Image:
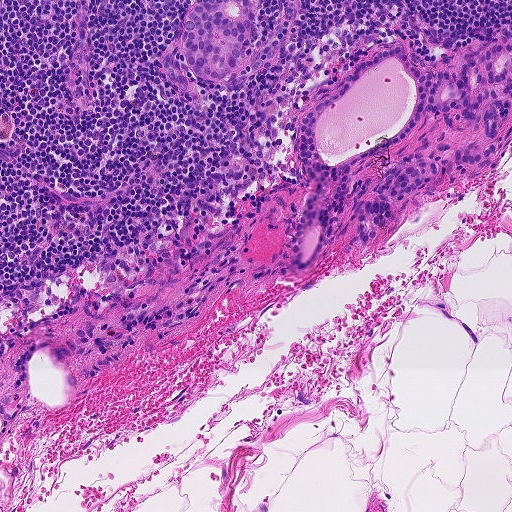
H&E-stained section of a sentinel lymph node (breast cancer), from a whole-slide image, viewed at about 10×: the field is about 0.46 mm across.
Question:
Is there metastatic carcinoma in this field?
Answer:
Yes.
Outlines of four tumour regions, largest first (closed clockwise paths, crop pixels): region 1: (511, 40), (511, 72), (489, 87), (504, 101), (500, 134), (477, 136), (460, 109), (424, 115), (404, 141), (349, 172), (347, 196), (330, 214), (322, 248), (304, 271), (292, 255), (313, 182), (298, 164), (301, 119), (355, 64), (390, 46), (406, 46), (423, 74), (458, 76), (465, 62); region 2: (195, 0), (257, 2), (257, 10), (247, 55), (248, 63), (229, 80), (220, 82), (204, 80), (190, 69), (182, 54), (184, 20); region 3: (418, 153), (437, 165), (435, 183), (405, 201), (397, 202), (388, 200), (392, 207), (393, 216), (389, 224), (381, 228), (373, 243), (364, 245), (358, 240), (354, 224), (348, 222), (352, 208), (358, 202), (375, 197), (373, 191), (380, 176), (409, 154); region 4: (494, 143), (496, 148), (495, 154), (472, 166), (454, 164), (456, 148), (462, 150), (464, 154), (473, 155).
The annotated tumour makes up about 10% of the crop.

Image:
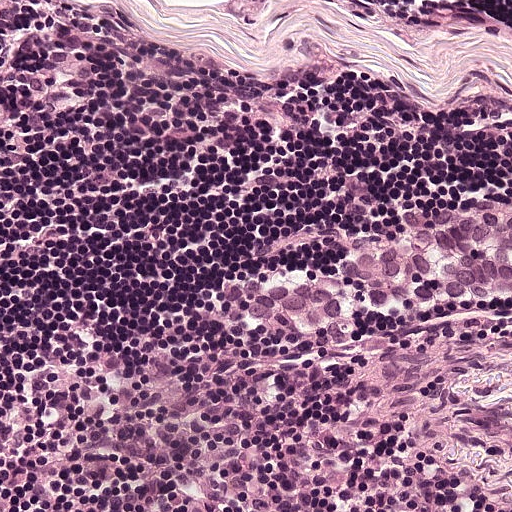
H&E-stained section of a sentinel lymph node (breast cancer), from a whole-slide image, viewed at about 20×: the field is about 0.25 mm across.
Question:
Is there metastatic carcinoma in this field?
Answer:
Yes.
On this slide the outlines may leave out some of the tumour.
The outlined metastatic tumour's edge, as a closed clockwise path of 16 points: (511, 200), (511, 286), (436, 308), (362, 310), (324, 331), (310, 330), (292, 317), (243, 318), (226, 292), (226, 283), (247, 271), (326, 264), (362, 232), (394, 224), (412, 206), (450, 210).
About 10% of the image area is annotated as tumour.

Image:
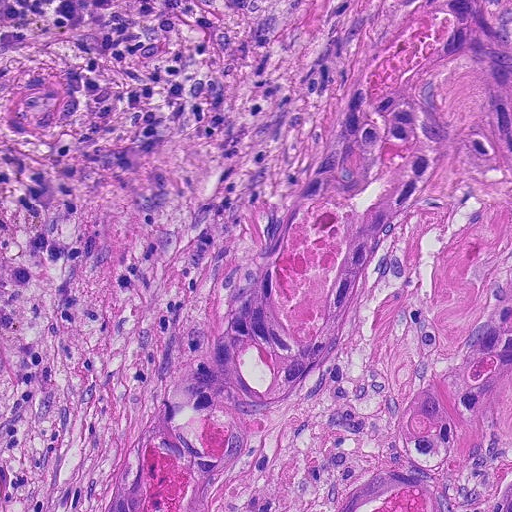
This is a crop of a whole-slide image: an H&E-stained breast-cancer sentinel lymph node section at roughly 20× magnification (the crop spans about 0.23 mm).
Question:
Is there metastatic carcinoma in this field?
Answer:
Yes.
Metastatic tumour outline, simplified to 10 points and listed clockwise in crop pixels (x, y): (410, 0), (504, 0), (511, 511), (100, 511), (120, 456), (237, 302), (274, 211), (334, 132), (338, 82), (366, 40).
About 50% of this field is tumour.

Image:
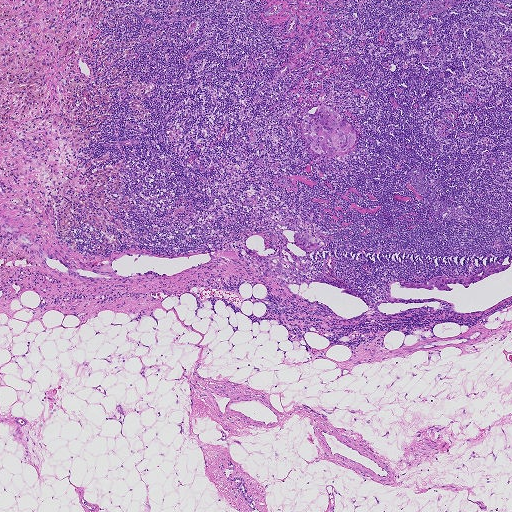
A 1.9-mm field of an H&E-stained sentinel lymph node from a breast-cancer patient (whole-slide image), shown at about 2.5×.
Question:
Is there metastatic carcinoma in this field?
Answer:
Yes.
Boundaries of three metastatic tumour regions, simplified and listed clockwise, largest first: region 1: (323, 105), (334, 110), (352, 126), (355, 141), (347, 151), (318, 154), (305, 140), (301, 125), (303, 116), (310, 109); region 2: (506, 264), (509, 264), (506, 269), (503, 270), (491, 274), (483, 279), (471, 283), (467, 288), (464, 287), (461, 284), (458, 283), (449, 283), (446, 284), (451, 290), (439, 290), (437, 288), (434, 287), (432, 290), (428, 290), (423, 288), (417, 289), (401, 287), (398, 282), (422, 282), (436, 277), (442, 276), (448, 278), (458, 279), (470, 278), (492, 268); region 3: (306, 232), (322, 240), (323, 246), (314, 251), (305, 252), (294, 244), (295, 235).
The annotated tumour makes up under 5% of the crop.